This is a crop of a whole-slide image: an H&E-stained breast-cancer sentinel lymph node section at roughly 40× magnification (the crop spans about 0.13 mm).
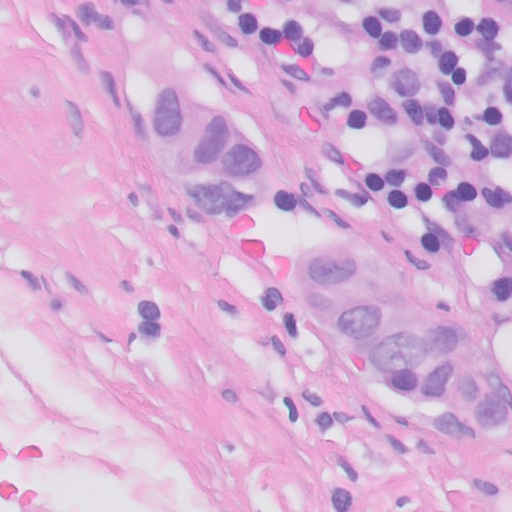
Boundaries of two metastatic tumour regions, simplified and listed clockwise, largest first: region 1: (346, 239), (378, 259), (464, 338), (479, 361), (504, 378), (511, 393), (507, 433), (484, 449), (455, 449), (384, 396), (349, 349), (279, 293), (270, 265), (288, 241); region 2: (171, 68), (199, 94), (231, 109), (257, 129), (274, 153), (274, 182), (263, 207), (236, 220), (209, 221), (167, 185), (139, 132), (132, 103), (143, 74).
About 15% of the image area is annotated as tumour.